H&E-stained section of a sentinel lymph node (breast cancer), from a whole-slide image, viewed at about 20×: the field is about 0.23 mm across.
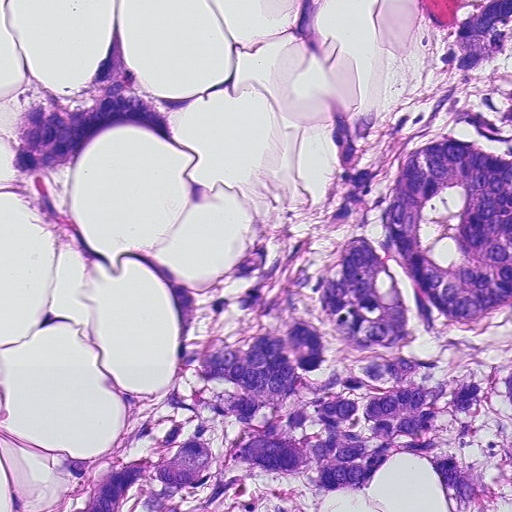
Metastatic tumour is annotated in this field.
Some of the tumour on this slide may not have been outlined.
Metastatic tumour outline, simplified to 24 points and listed clockwise in crop pixels (x, y): (128, 0), (158, 92), (236, 79), (184, 154), (76, 152), (100, 247), (202, 285), (328, 186), (292, 0), (324, 0), (362, 132), (457, 10), (511, 0), (511, 511), (0, 511), (0, 401), (33, 509), (177, 339), (158, 276), (70, 238), (57, 172), (5, 176), (22, 76), (79, 80).
The annotated tumour makes up about 60% of the crop.